Question: 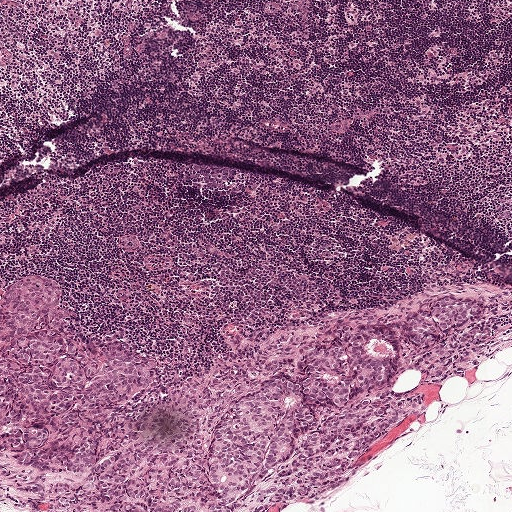
Lymph node section stained with H&E, from a whole-slide image of a breast-cancer sentinel node. Magnification about 5×, about 1 mm across the frame.
Estimate the proportion of this field that is metastatic tumour.

Choices:
 (A) about 5% or less
 (B) about 25% to 45%
 (C) none: no tumour is outlined
 (D) about 50% or more
 (E) about 10% to 20%

Answer: (B) about 25% to 45%
About 25% of the field is tumour.
Metastatic tumour outline, simplified to 24 points and listed clockwise in crop pixels (x, y): (52, 279), (86, 330), (157, 364), (126, 417), (231, 365), (295, 365), (340, 326), (390, 328), (402, 368), (424, 351), (409, 312), (431, 297), (480, 302), (493, 337), (460, 351), (436, 384), (415, 370), (394, 376), (391, 390), (424, 410), (298, 506), (50, 511), (0, 475), (0, 287).